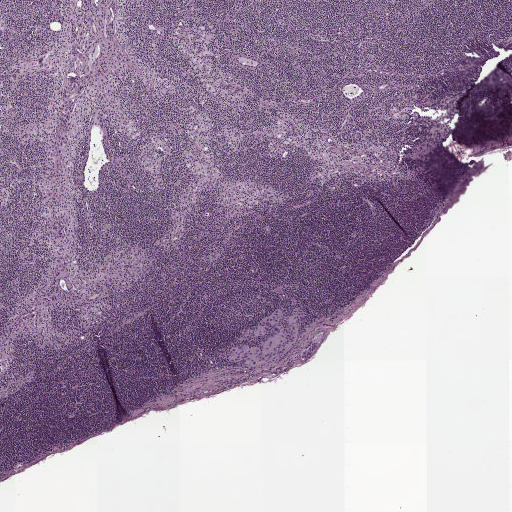
This is a crop of a whole-slide image: an H&E-stained breast-cancer sentinel lymph node section at roughly 2.5× magnification (the crop spans about 2.0 mm).
Two metastatic tumour regions, each outlined as a closed clockwise path in crop pixels (x, y), largest first: region 1: (294, 297), (298, 301), (299, 308), (306, 315), (297, 339), (281, 357), (250, 368), (246, 368), (242, 362), (231, 363), (218, 354), (218, 351), (221, 349), (250, 341), (234, 342), (232, 339), (243, 327), (251, 328), (277, 307), (282, 307), (288, 313), (293, 308), (290, 298); region 2: (311, 340), (319, 341), (319, 344), (311, 358), (308, 360), (303, 361), (300, 356), (303, 349).
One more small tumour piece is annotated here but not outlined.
Tumour covers under 5% of the frame.